Lymph node section stained with H&E, from a whole-slide image of a breast-cancer sentinel node. Magnification about 10×, about 0.5 mm across the frame.
Image:
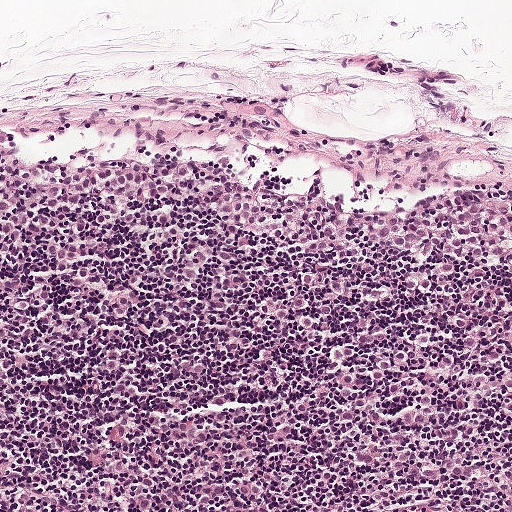
Question:
Is there metastatic carcinoma in this field?
Answer:
Yes.
Tumour region outline (a closed clockwise path, crop pixels): (54, 116), (198, 121), (390, 190), (511, 194), (511, 511), (477, 511), (369, 477), (330, 450), (298, 400), (296, 366), (318, 348), (458, 352), (448, 324), (416, 300), (351, 273), (120, 248), (2, 248), (0, 126).
The annotated tumour makes up about 35% of the crop.